Question: 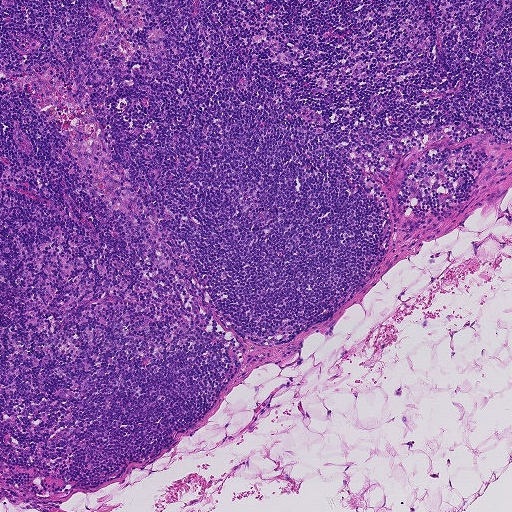
Which magnification is this H&E lymph node field most likely shown at?

Choices:
 (A) about 2.5×
 (B) about 5×
 (C) about 10×
 (D) about 40×
 (E) about 20×

Answer: (B) about 5×
A 0.93-mm field of an H&E-stained sentinel lymph node from a breast-cancer patient (whole-slide image), shown at about 5×.